H&E-stained section of a sentinel lymph node (breast cancer), from a whole-slide image, viewed at about 20×: the field is about 0.23 mm across.
Image:
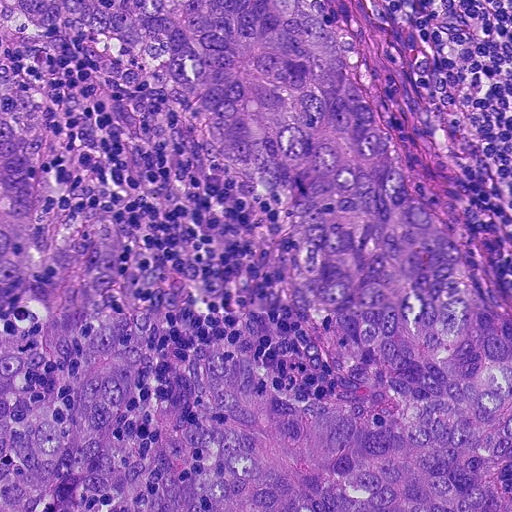
Question:
Where is the metastatic tumour in this field? Give each region's outline as (x, y) pixel points.
Answer:
One metastatic tumour region; its boundary, reduced to 8 corners and listed clockwise: (0, 0), (339, 0), (402, 140), (412, 189), (444, 208), (511, 342), (511, 511), (0, 511).
About 90% of the image area is annotated as tumour.